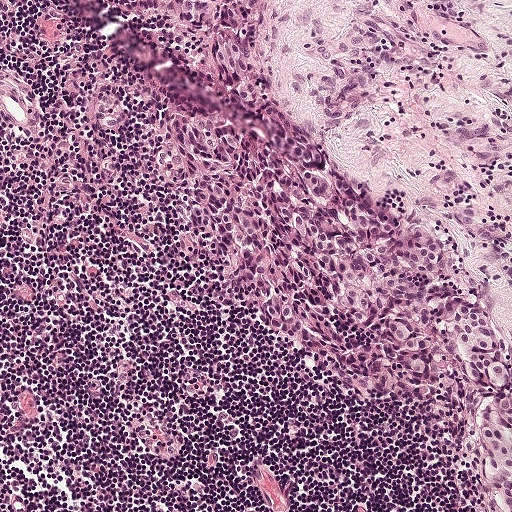
Lymph node section stained with H&E, from a whole-slide image of a breast-cancer sentinel node. Magnification about 10×, about 0.5 mm across the frame.
Question: Is there metastatic carcinoma in this field?
Answer: Yes.
Outlines of two tumour regions, largest first (closed clockwise paths, crop pixels): region 1: (177, 104), (252, 134), (261, 132), (257, 118), (282, 121), (477, 280), (511, 347), (511, 511), (486, 504), (465, 376), (374, 398), (336, 388), (254, 310), (164, 132); region 2: (261, 0), (266, 58), (273, 84), (270, 107), (262, 111), (248, 104), (218, 74), (198, 46), (138, 1).
About 25% of this field is tumour.